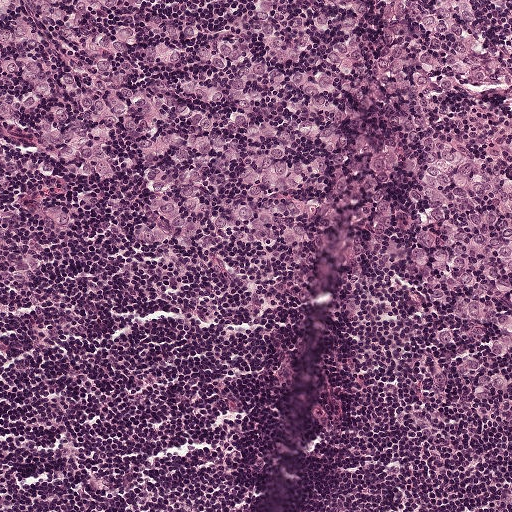
H&E-stained section of a sentinel lymph node (breast cancer), from a whole-slide image, viewed at about 10×: the field is about 0.5 mm across.
Metastatic tumour is annotated in this field.
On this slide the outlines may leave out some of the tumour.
Tumour region outline (a closed clockwise path, crop pixels): (0, 0), (511, 0), (511, 426), (459, 387), (418, 328), (351, 288), (96, 198), (56, 166), (2, 94).
The outline encloses a non-tumour hole of about 10% of the region's area.
About 45% of the image area is annotated as tumour.